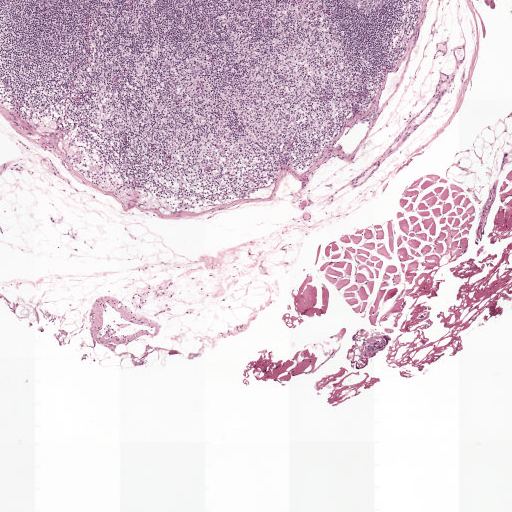
Lymph node section stained with H&E, from a whole-slide image of a breast-cancer sentinel node. Magnification about 2.5×, about 2.0 mm across the frame.
Question: Describe where the metastatic carcinoma lies in this crop.
Answer: Two metastatic tumour regions, each outlined as a closed clockwise path in crop pixels (x, y), largest first: region 1: (290, 112), (290, 128), (286, 132), (284, 127), (283, 113); region 2: (294, 136), (298, 138), (290, 148), (289, 149), (284, 150), (283, 147), (284, 142), (289, 142).
Under 5% of the image area is annotated as tumour.

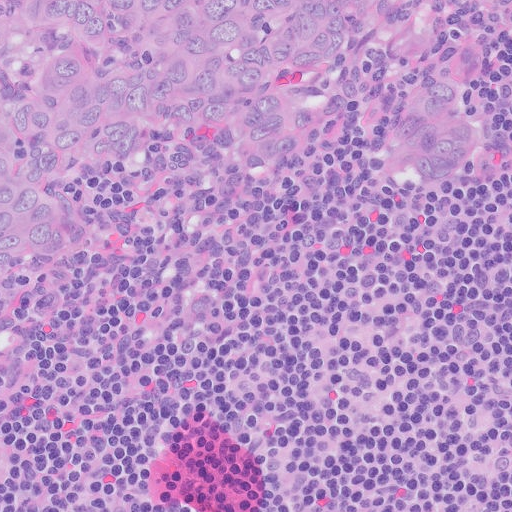
H&E-stained section of a sentinel lymph node (breast cancer), from a whole-slide image, viewed at about 20×: the field is about 0.26 mm across.
Question: Describe where the metastatic carcinoma lies in this crop.
Answer: Metastatic tumour outline, simplified to 16 points and listed clockwise in crop pixels (x, y): (0, 0), (511, 0), (486, 40), (482, 85), (494, 128), (480, 169), (445, 194), (406, 174), (386, 135), (346, 118), (222, 160), (133, 162), (96, 183), (80, 226), (51, 258), (0, 266).
Tumour covers about 30% of the frame.

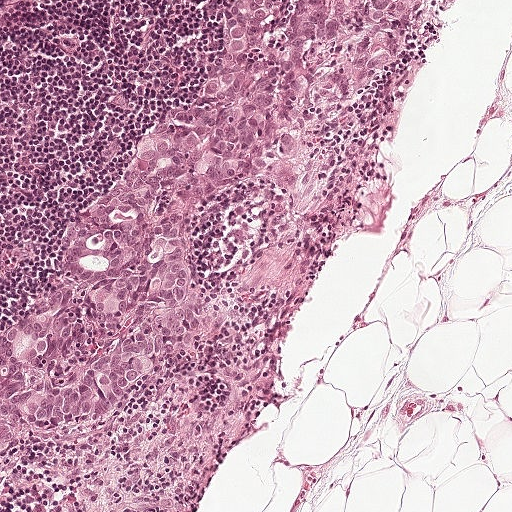
Lymph node section stained with H&E, from a whole-slide image of a breast-cancer sentinel node. Magnification about 10×, about 0.5 mm across the frame.
Question: Describe where the metastatic carcinoma lies in this crop.
Answer: One metastatic tumour region; its boundary, reduced to 20 corners and listed clockwise: (444, 0), (418, 62), (334, 117), (332, 171), (307, 204), (274, 215), (255, 182), (220, 194), (204, 214), (196, 262), (215, 298), (212, 318), (138, 399), (126, 427), (0, 464), (0, 328), (41, 298), (108, 194), (184, 122), (228, 2).
The annotated tumour makes up about 30% of the crop.

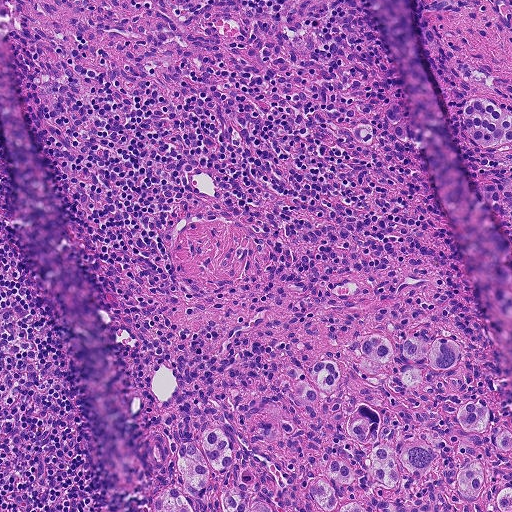
A 0.46-mm field of an H&E-stained sentinel lymph node from a breast-cancer patient (whole-slide image), shown at about 10×.
Question: Describe where the metastatic carcinoma lies in this crop.
Answer: Five metastatic tumour regions, each outlined as a closed clockwise path in crop pixels (x, y), largest first: region 1: (485, 401), (497, 424), (511, 433), (509, 450), (496, 447), (491, 435), (481, 436), (481, 450), (493, 485), (511, 487), (511, 511), (487, 504), (484, 492), (466, 500), (457, 490), (462, 464), (472, 458), (464, 453), (440, 456), (434, 468), (448, 502), (446, 511), (324, 511), (313, 504), (308, 482), (319, 476), (323, 450), (357, 464), (369, 447), (346, 432), (343, 420), (364, 403), (376, 406), (382, 418), (382, 443), (396, 448), (422, 434), (459, 440), (455, 416), (459, 404); region 2: (214, 428), (227, 434), (232, 447), (234, 462), (226, 473), (212, 470), (208, 488), (238, 489), (272, 508), (272, 511), (153, 511), (152, 508), (156, 494), (168, 486), (182, 486), (174, 466), (172, 452), (183, 442), (197, 443), (201, 434); region 3: (364, 334), (376, 334), (400, 344), (415, 336), (427, 340), (440, 335), (452, 337), (460, 348), (458, 360), (449, 369), (436, 370), (424, 365), (431, 381), (423, 392), (398, 394), (386, 387), (372, 386), (360, 378), (346, 351), (353, 341); region 4: (472, 96), (486, 99), (511, 114), (511, 141), (499, 147), (486, 147), (463, 133), (460, 120), (462, 106); region 5: (330, 359), (341, 365), (341, 378), (333, 389), (319, 390), (322, 400), (310, 403), (298, 399), (286, 376), (291, 365), (302, 370), (310, 381), (308, 370), (318, 361).
About 10% of the image area is annotated as tumour.